This is a crop of a whole-slide image: an H&E-stained breast-cancer sentinel lymph node section at roughly 10× magnification (the crop spans about 0.46 mm).
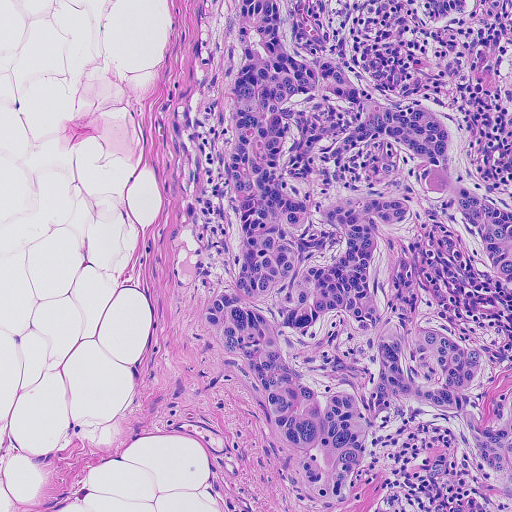
Metastatic tumour outline, simplified to 13 points and listed clockwise in crop pixels (x, y): (239, 0), (511, 0), (511, 496), (447, 427), (390, 409), (348, 500), (328, 503), (299, 478), (240, 359), (221, 356), (202, 321), (243, 244), (225, 150).
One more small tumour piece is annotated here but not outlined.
About 50% of this field is tumour.